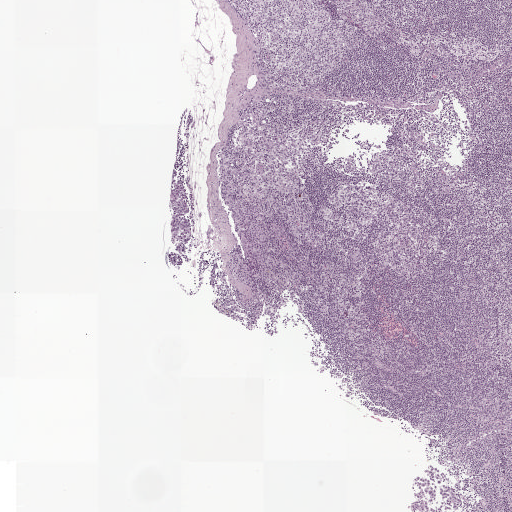
This is a crop of a whole-slide image: an H&E-stained breast-cancer sentinel lymph node section at roughly 2.5× magnification (the crop spans about 2.0 mm).
Question: Outline the metastatic carcinoma in this image, as closed paths of (x, y) pixel coordinates.
Answer: Outlines of two tumour regions, largest first (closed clockwise paths, crop pixels): region 1: (431, 467), (436, 468), (450, 482), (461, 500), (461, 506), (458, 511), (409, 511), (412, 500), (411, 483), (414, 478), (423, 473), (425, 469); region 2: (178, 180), (183, 183), (189, 206), (189, 211), (185, 214), (190, 230), (190, 235), (179, 253), (171, 237), (169, 225), (172, 214), (169, 191), (174, 189), (173, 183).
The annotated tumour makes up under 5% of the crop.